Lymph node section stained with H&E, from a whole-slide image of a breast-cancer sentinel node. Magnification about 20×, about 0.25 mm across the frame.
Image:
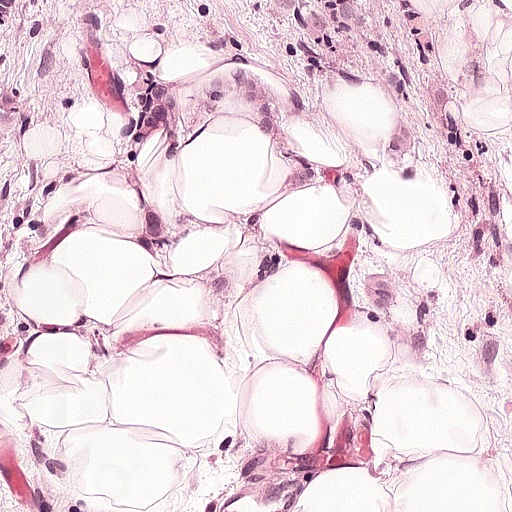
Question:
Outline the metastatic carcinoma in this image, as closed paths of (x, y) pixel coordinates.
Answer:
Tumour region outline (a closed clockwise path, crop pixels): (0, 0), (416, 4), (412, 80), (364, 74), (232, 118), (158, 167), (99, 230), (3, 276).
Tumour covers about 25% of the frame.